H&E-stained section of a sentinel lymph node (breast cancer), from a whole-slide image, viewed at about 20×: the field is about 0.25 mm across.
Question: 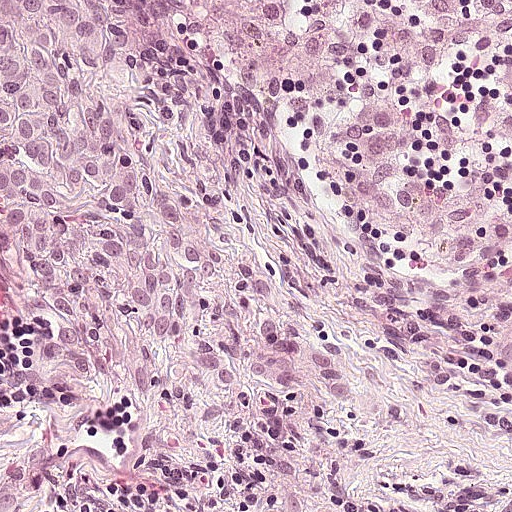
About how much of this crop is taken up by metastatic carcinoma?

Choices:
 (A) about 10% to 20%
 (B) about 5% or less
 (C) about 25% to 45%
 (D) none: no tumour is outlined
 (E) about 50% or more

Answer: (C) about 25% to 45%
About 25% of the field is tumour.
One metastatic tumour region; its boundary, reduced to 14 corners and listed clockwise: (0, 0), (131, 0), (148, 106), (178, 182), (214, 232), (235, 234), (226, 276), (202, 285), (187, 347), (159, 354), (126, 327), (71, 372), (34, 356), (14, 327).